Image:
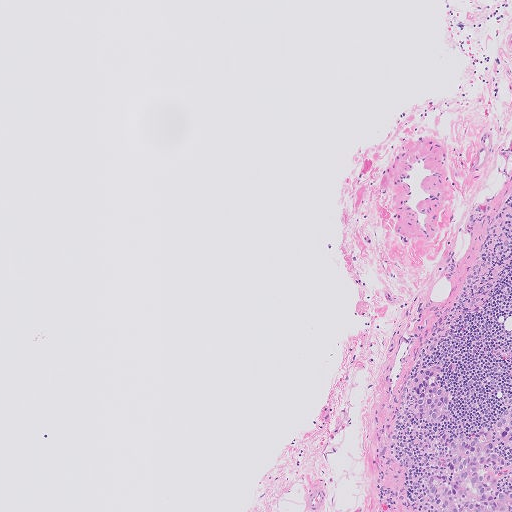
Lymph node section stained with H&E, from a whole-slide image of a breast-cancer sentinel node. Magnification about 5×, about 1.0 mm across the frame.
Question:
Where is the metastatic tumour in this field?
Answer:
Two metastatic tumour regions, each outlined as a closed clockwise path in crop pixels (x, y), largest first: region 1: (511, 402), (511, 484), (502, 481), (501, 488), (511, 492), (511, 511), (439, 511), (426, 491), (426, 477), (446, 472), (447, 445), (456, 435), (462, 431), (490, 426); region 2: (432, 364), (440, 364), (443, 368), (438, 380), (449, 387), (450, 402), (448, 408), (434, 424), (428, 424), (421, 421), (411, 410), (411, 403), (404, 391), (403, 384), (413, 372), (419, 368).
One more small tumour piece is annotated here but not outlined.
Tumour covers about 5% of the frame.